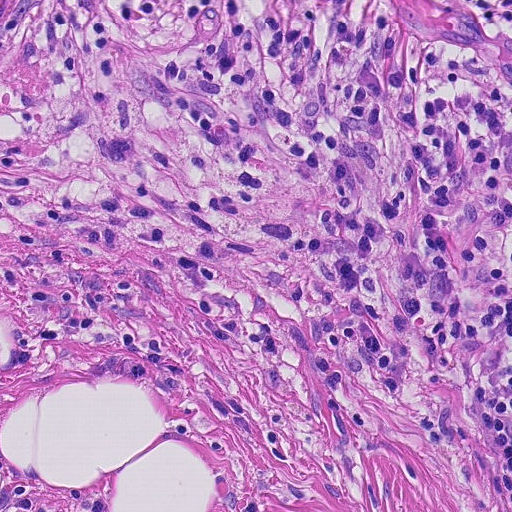
H&E-stained section of a sentinel lymph node (breast cancer), from a whole-slide image, viewed at about 20×: the field is about 0.23 mm across.
Metastatic tumour outline, simplified to 4 points and listed clockwise in crop pixels (x, y): (0, 0), (27, 0), (22, 30), (0, 45).
Under 5% of this field is tumour.